Image:
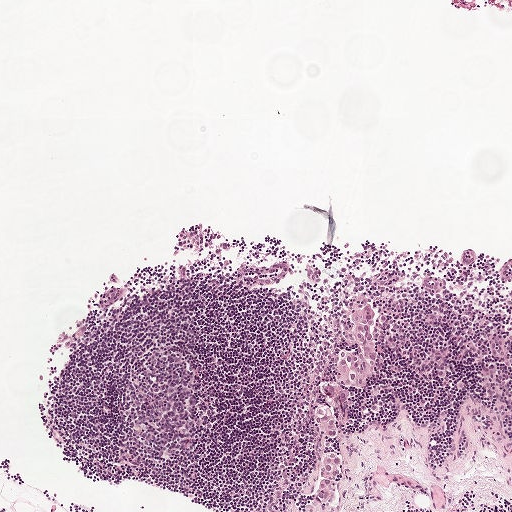
This is a crop of a whole-slide image: an H&E-stained breast-cancer sentinel lymph node section at roughly 5× magnification (the crop spans about 1 mm).
Question:
Which parts of this field are metastatic tumour?
Answer:
Tumour region outline (a closed clockwise path, crop pixels): (370, 302), (376, 312), (371, 328), (375, 371), (368, 387), (350, 395), (352, 411), (349, 418), (324, 442), (326, 450), (339, 458), (338, 482), (330, 504), (320, 505), (314, 497), (319, 472), (314, 415), (324, 402), (322, 388), (334, 382), (341, 344), (347, 340), (348, 311).
The annotated tumour makes up under 5% of the crop.